Lymph node section stained with H&E, from a whole-slide image of a breast-cancer sentinel node. Magnification about 2.5×, about 2.0 mm across the frame.
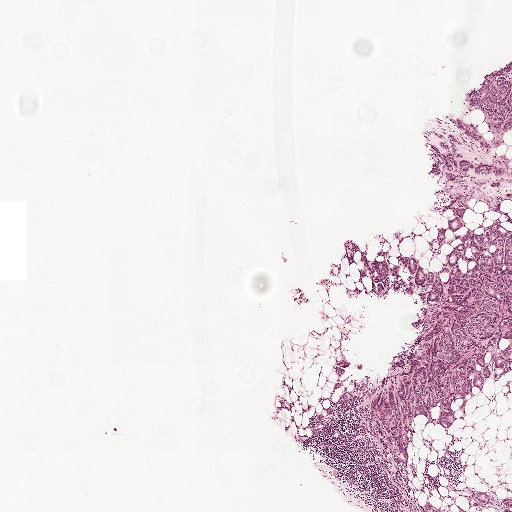
This field holds annotated metastatic tumour.
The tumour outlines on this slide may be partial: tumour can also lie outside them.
Tumour region outline (a closed clockwise path, crop pixels): (511, 53), (511, 511), (318, 511), (298, 492), (291, 446), (347, 383), (393, 364), (400, 332), (383, 295), (343, 275), (335, 259), (388, 215), (422, 137).
About 25% of the image area is annotated as tumour.